This is a crop of a whole-slide image: an H&E-stained breast-cancer sentinel lymph node section at roughly 5× magnification (the crop spans about 1.0 mm).
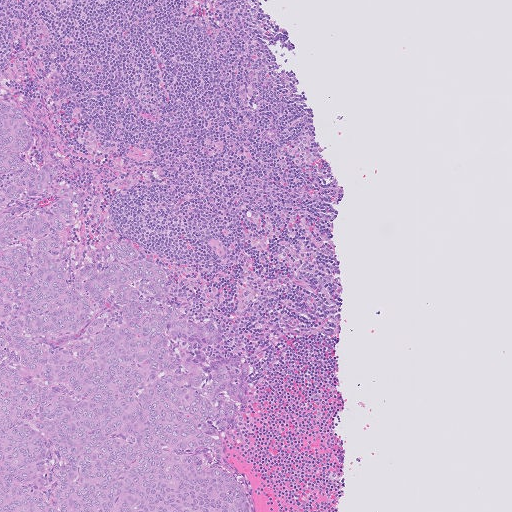
Tumour region outline (a closed clockwise path, crop pixels): (0, 96), (19, 104), (43, 154), (80, 193), (71, 265), (113, 237), (134, 241), (164, 265), (166, 295), (214, 320), (248, 360), (249, 417), (225, 438), (223, 466), (255, 506), (0, 511).
The annotated tumour makes up about 25% of the crop.